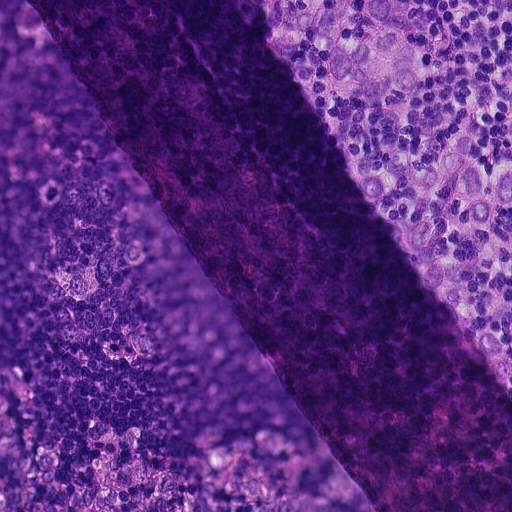
This is a crop of a whole-slide image: an H&E-stained breast-cancer sentinel lymph node section at roughly 20× magnification (the crop spans about 0.23 mm).
This field holds annotated metastatic tumour.
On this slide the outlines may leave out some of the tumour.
Boundaries of two metastatic tumour regions, simplified and listed clockwise, largest first: region 1: (154, 188), (374, 510), (0, 511), (0, 331), (71, 250); region 2: (245, 0), (511, 0), (511, 399), (502, 388), (296, 98).
The annotated tumour makes up about 50% of the crop.